Image:
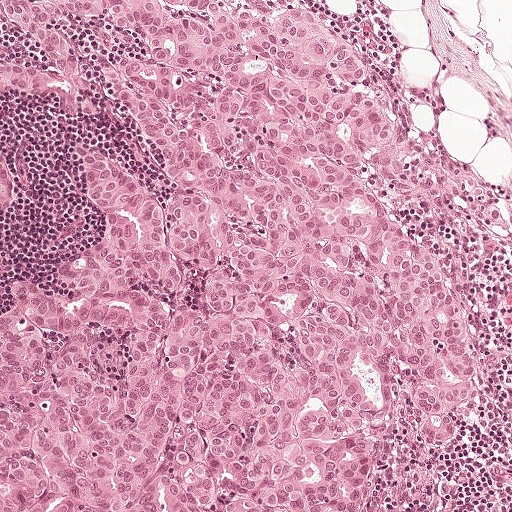
A 0.5-mm field of an H&E-stained sentinel lymph node from a breast-cancer patient (whole-slide image), shown at about 10×.
Question:
Is there metastatic carcinoma in this field?
Answer:
Yes.
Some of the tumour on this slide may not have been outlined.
The outlined metastatic tumour's edge, as a closed clockwise path of 21 points: (4, 0), (291, 3), (368, 60), (404, 132), (405, 176), (376, 184), (444, 264), (478, 354), (464, 438), (406, 442), (373, 510), (0, 511), (0, 314), (99, 228), (78, 144), (162, 202), (108, 100), (74, 117), (0, 101), (0, 54), (58, 67).
The annotated tumour makes up about 75% of the crop.